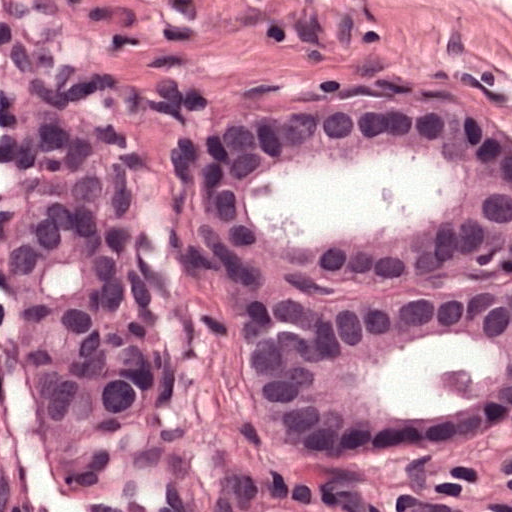
H&E-stained section of a sentinel lymph node (breast cancer), from a whole-slide image, viewed at about 40×: the field is about 0.12 mm across.
Boundaries of two metastatic tumour regions, simplified and listed clockwise, largest first: region 1: (420, 79), (511, 116), (511, 439), (391, 465), (305, 470), (269, 461), (219, 392), (171, 140), (248, 104); region 2: (48, 105), (120, 140), (178, 316), (175, 377), (74, 447), (30, 406), (6, 287), (8, 225).
The annotated tumour makes up about 60% of the crop.